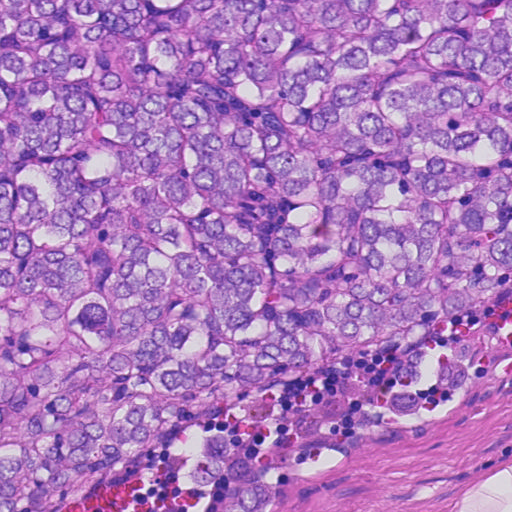
This is a crop of a whole-slide image: an H&E-stained breast-cancer sentinel lymph node section at roughly 20× magnification (the crop spans about 0.23 mm).
Boundaries of two metastatic tumour regions, simplified and listed clockwise, largest first: region 1: (0, 0), (511, 0), (511, 291), (209, 417), (261, 456), (270, 511), (202, 511), (205, 492), (178, 476), (189, 432), (72, 511), (0, 511); region 2: (436, 357), (462, 358), (469, 382), (448, 402), (426, 417), (397, 417), (388, 389), (400, 392), (424, 390), (434, 376).
The annotated tumour makes up about 80% of the crop.